H&E-stained section of a sentinel lymph node (breast cancer), from a whole-slide image, viewed at about 20×: the field is about 0.25 mm across.
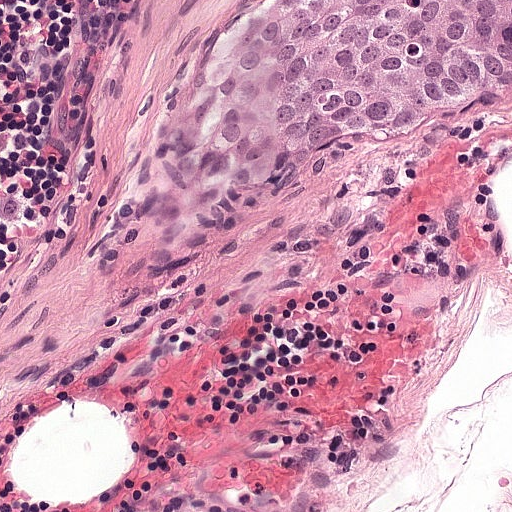
Metastatic tumour outline, simplified to 9 points and listed clockwise in crop pixels (x, y): (274, 0), (511, 0), (511, 87), (462, 116), (376, 134), (312, 160), (240, 210), (173, 214), (178, 138).
About 15% of the image area is annotated as tumour.